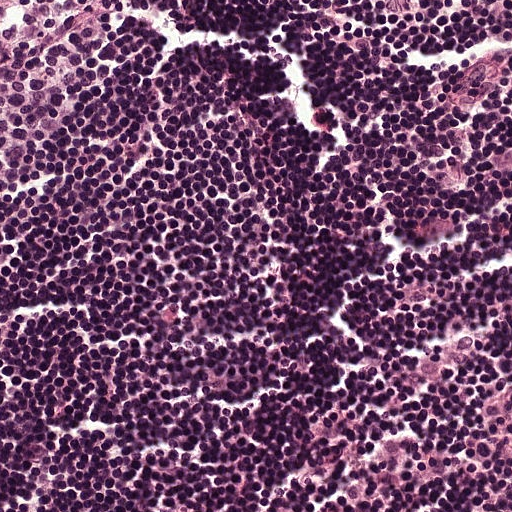
Lymph node section stained with H&E, from a whole-slide image of a breast-cancer sentinel node. Magnification about 20×, about 0.25 mm across the frame.